H&E-stained section of a sentinel lymph node (breast cancer), from a whole-slide image, viewed at about 2.5×: the field is about 1.9 mm across.
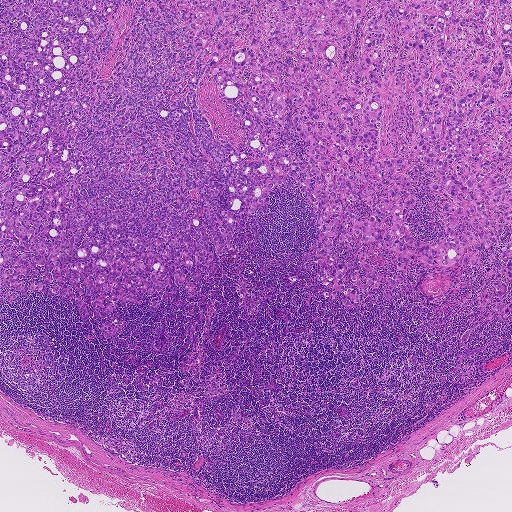
This field holds annotated metastatic tumour.
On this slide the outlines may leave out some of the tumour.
The outlined metastatic tumour's edge, as a closed clockwise path of 22 points: (0, 0), (511, 0), (505, 321), (480, 306), (498, 242), (400, 271), (365, 244), (412, 287), (386, 299), (353, 284), (340, 225), (331, 247), (360, 299), (329, 300), (288, 174), (230, 259), (202, 210), (215, 273), (119, 300), (107, 338), (62, 294), (0, 304).
The annotated tumour makes up about 55% of the crop.